Lymph node section stained with H&E, from a whole-slide image of a breast-cancer sentinel node. Magnification about 5×, about 1 mm across the frame.
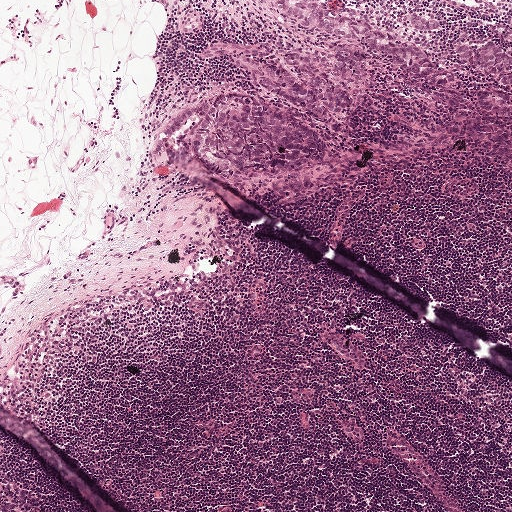
Outlines of six tumour regions, largest first (closed clockwise paths, crop pixels): region 1: (232, 90), (259, 100), (315, 131), (324, 144), (321, 160), (284, 175), (250, 177), (211, 188), (168, 172), (156, 139), (175, 113), (211, 94); region 2: (261, 38), (279, 50), (316, 51), (331, 63), (332, 48), (352, 48), (362, 54), (369, 84), (360, 108), (340, 119), (344, 126), (340, 132), (330, 132), (296, 108), (254, 86), (228, 63), (200, 56), (202, 45), (214, 40); region 3: (318, 0), (373, 26), (399, 32), (441, 65), (452, 79), (451, 87), (434, 88), (394, 68), (389, 62), (363, 44), (338, 41), (310, 29), (281, 10), (277, 1); region 4: (467, 41), (478, 46), (490, 42), (511, 54), (511, 93), (495, 86), (486, 78), (465, 68), (459, 61), (455, 50), (459, 44); region 5: (483, 92), (499, 93), (511, 97), (511, 124), (501, 124), (490, 118), (476, 104), (475, 99), (476, 94); region 6: (415, 13), (422, 15), (425, 19), (428, 18), (439, 20), (440, 27), (425, 32), (412, 29), (408, 24), (408, 16).
The annotated tumour makes up about 10% of the crop.